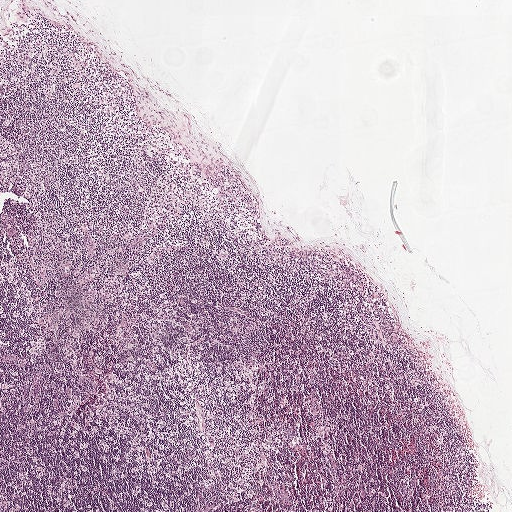
A 2.0-mm field of an H&E-stained sentinel lymph node from a breast-cancer patient (whole-slide image), shown at about 2.5×.